Lymph node section stained with H&E, from a whole-slide image of a breast-cancer sentinel node. Magnification about 2.5×, about 2.0 mm across the frame.
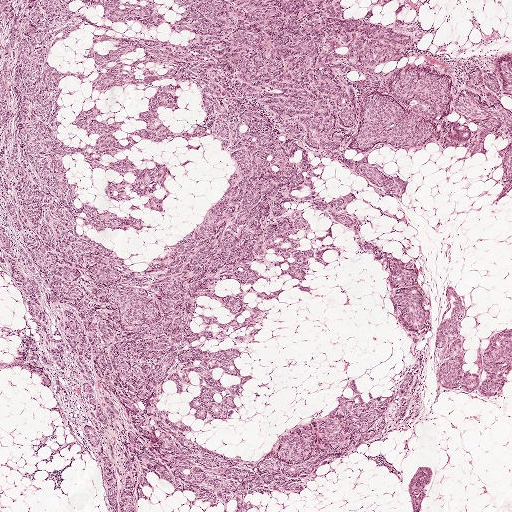
Question: Does this lymph node field contain metastatic tumour?
Answer: Yes.
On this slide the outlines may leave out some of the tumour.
Boundaries of two metastatic tumour regions, simplified and listed clockwise, largest first: region 1: (0, 0), (384, 0), (511, 58), (511, 205), (484, 158), (426, 169), (271, 316), (231, 419), (188, 420), (247, 456), (392, 385), (360, 244), (471, 296), (470, 364), (511, 326), (508, 388), (428, 396), (267, 511), (104, 511), (89, 465), (37, 471), (58, 419), (4, 340); region 2: (421, 468), (433, 469), (434, 479), (427, 488), (428, 496), (421, 511), (413, 511), (409, 497), (410, 483), (416, 472).
The annotated tumour makes up about 75% of the crop.